Question: 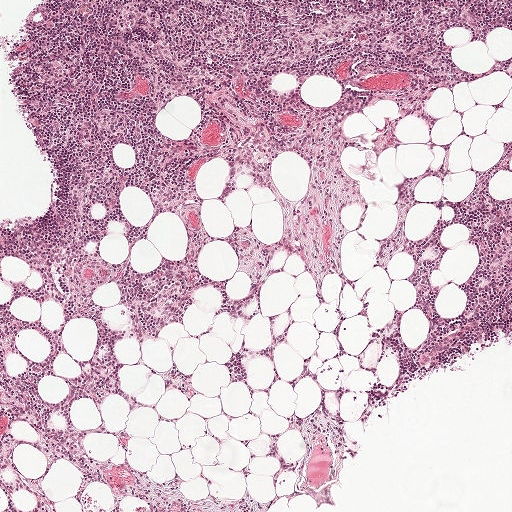
At roughly what magnification is this field shown?

Choices:
 (A) about 40×
 (B) about 2.5×
 (C) about 5×
 (D) about 10×
 (E) about 20×

Answer: (C) about 5×
This is a crop of a whole-slide image: an H&E-stained breast-cancer sentinel lymph node section at roughly 5× magnification (the crop spans about 1 mm).